Lymph node section stained with H&E, from a whole-slide image of a breast-cancer sentinel node. Magnification about 2.5×, about 2.0 mm across the frame.
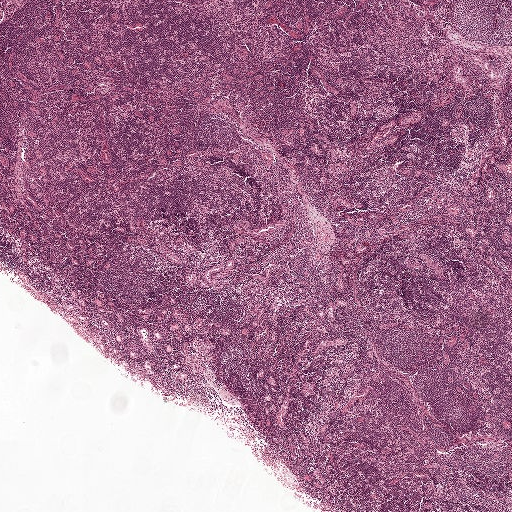
Question: Is any metastatic breast cancer visible in this crop?
Answer: No: no metastatic tumour is outlined anywhere in this field.